H&E-stained section of a sentinel lymph node (breast cancer), from a whole-slide image, viewed at about 5×: the field is about 0.93 mm across.
Image:
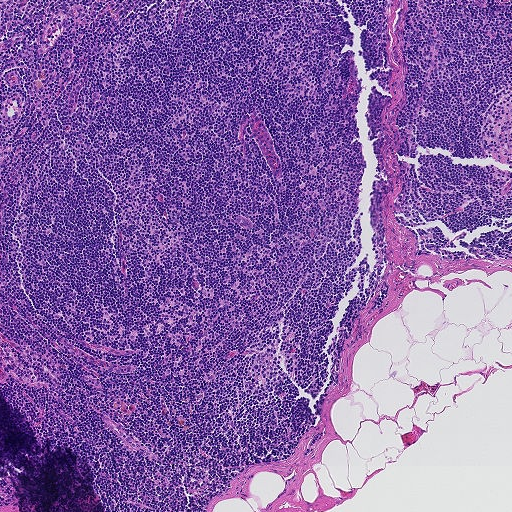
Question:
Is there metastatic carcinoma in this field?
Answer:
No: no metastatic tumour is outlined anywhere in this field.